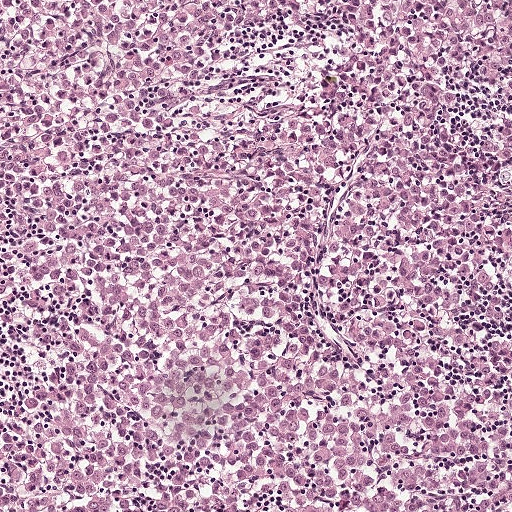
A 0.5-mm field of an H&E-stained sentinel lymph node from a breast-cancer patient (whole-slide image), shown at about 10×.
This field holds annotated metastatic tumour.
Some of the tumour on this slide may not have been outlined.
Boundaries of two metastatic tumour regions, simplified and listed clockwise, largest first: region 1: (511, 0), (511, 511), (399, 511), (372, 461), (366, 369), (328, 298), (340, 46), (328, 2); region 2: (0, 0), (279, 0), (252, 43), (203, 76), (172, 87), (88, 84), (48, 102), (2, 101).
The annotated tumour makes up about 40% of the crop.